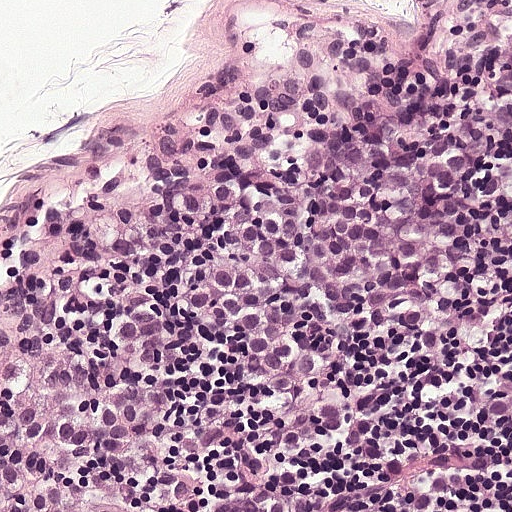
Lymph node section stained with H&E, from a whole-slide image of a breast-cancer sentinel node. Magnification about 20×, about 0.25 mm across the frame.
The outlined metastatic tumour's edge, as a closed clockwise path of 14 points: (511, 0), (511, 193), (460, 231), (442, 359), (394, 379), (366, 418), (360, 466), (380, 510), (0, 511), (0, 252), (102, 105), (178, 53), (232, 33), (406, 3).
Tumour covers about 75% of the frame.